Image:
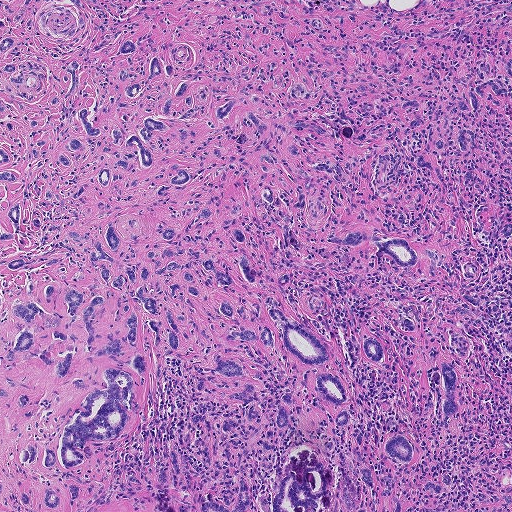
H&E-stained section of a sentinel lymph node (breast cancer), from a whole-slide image, viewed at about 5×: the field is about 0.93 mm across.
Question:
Trace the edge of each tumour region in this crop, as (x, y) pixel points.
Answer:
Boundaries of two metastatic tumour regions, simplified and listed clockwise, largest first: region 1: (0, 0), (511, 7), (511, 156), (490, 180), (511, 238), (472, 229), (447, 279), (420, 291), (437, 304), (431, 322), (471, 345), (447, 511), (140, 511), (185, 424), (172, 356), (88, 471), (110, 502), (23, 505), (38, 468), (14, 458), (29, 426), (3, 401); region 2: (511, 490), (511, 511), (453, 511), (463, 508), (474, 505), (494, 493).
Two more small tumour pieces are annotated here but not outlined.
Tumour covers about 90% of the frame.